Question: 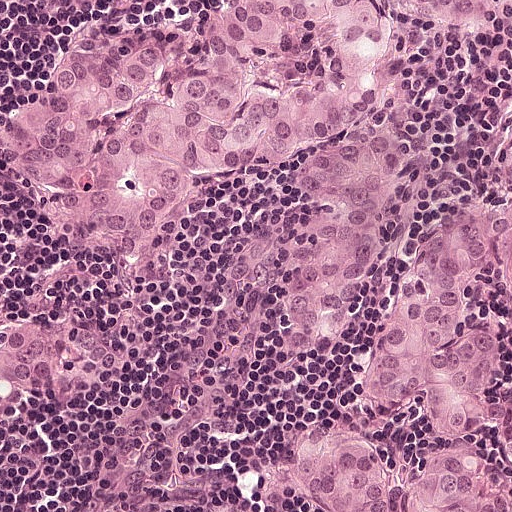
H&E-stained section of a sentinel lymph node (breast cancer), from a whole-slide image, viewed at about 20×: the field is about 0.25 mm across.
What fraction of the image area is metastatic tumour?

Choices:
 (A) about 10% to 20%
 (B) about 5% or less
 (C) none: no tumour is outlined
 (D) about 50% or more
 (E) about 25% to 45%

Answer: (D) about 50% or more
About 60% of the field is tumour.
Boundaries of five metastatic tumour regions, simplified and listed clockwise, largest first: region 1: (511, 0), (511, 34), (457, 84), (432, 158), (350, 312), (298, 353), (264, 286), (294, 176), (257, 176), (194, 200), (136, 256), (110, 262), (19, 166), (0, 160), (0, 124), (37, 96), (84, 28), (186, 1); region 2: (510, 96), (511, 312), (494, 302), (491, 350), (496, 384), (511, 400), (511, 511), (320, 511), (304, 466), (349, 418), (349, 366), (391, 244), (464, 198); region 3: (42, 313), (69, 321), (116, 356), (116, 364), (98, 382), (44, 416), (13, 420), (0, 416), (0, 325), (5, 321); region 4: (240, 485), (272, 486), (288, 496), (292, 511), (215, 511), (234, 486); region 5: (0, 0), (87, 0), (79, 6), (58, 11), (32, 13), (19, 28), (0, 41).